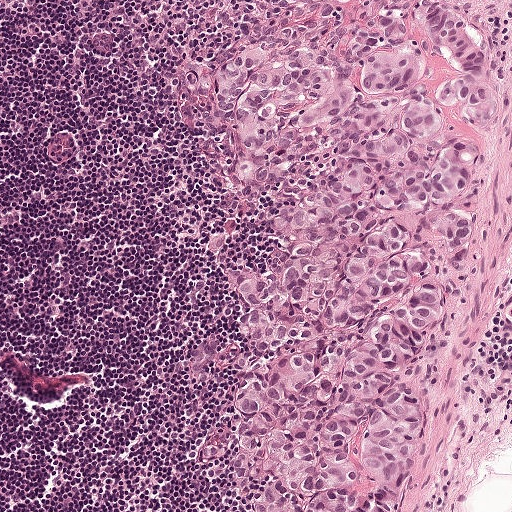
Lymph node section stained with H&E, from a whole-slide image of a breast-cancer sentinel node. Magnification about 10×, about 0.5 mm across the frame.
Tumour region outline (a closed clockwise path, crop pixels): (283, 0), (472, 0), (491, 8), (504, 63), (440, 378), (388, 511), (240, 511), (233, 474), (200, 450), (235, 412), (239, 286), (262, 264), (276, 216), (318, 192), (341, 156), (326, 135), (271, 183), (243, 182), (232, 136), (206, 122), (177, 71), (233, 52).
The annotated tumour makes up about 45% of the crop.